Image:
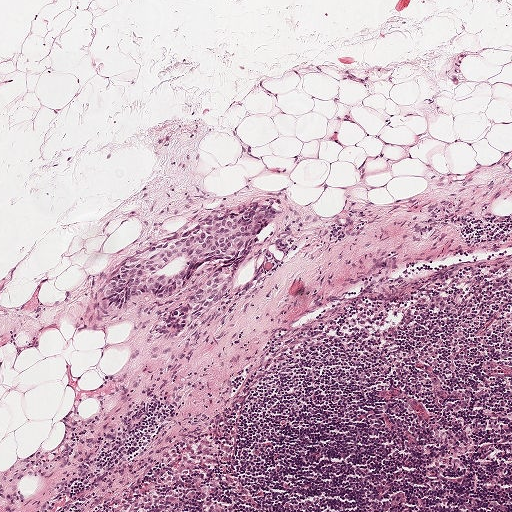
This is a crop of a whole-slide image: an H&E-stained breast-cancer sentinel lymph node section at roughly 5× magnification (the crop spans about 1 mm).
Question:
Does this lymph node field contain metastatic tumour?
Answer:
Yes.
The outlined metastatic tumour's edge, as a closed clockwise path of 20 points: (265, 203), (280, 206), (282, 212), (252, 239), (233, 287), (187, 331), (157, 337), (153, 327), (221, 270), (220, 260), (201, 263), (178, 293), (163, 304), (136, 302), (121, 314), (103, 306), (103, 282), (125, 261), (153, 252), (230, 210).
About 5% of the image area is annotated as tumour.